Question: 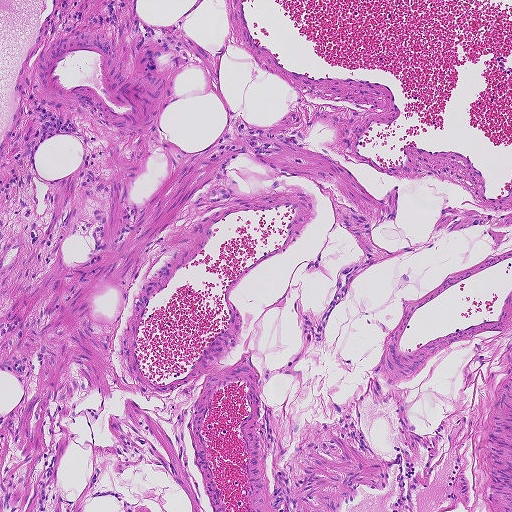
A 0.93-mm field of an H&E-stained sentinel lymph node from a breast-cancer patient (whole-slide image), shown at about 5×.
Estimate the proportion of this field that is metastatic tumour.

Choices:
 (A) about 25% to 45%
 (B) none: no tumour is outlined
 (C) about 50% or more
 (D) about 10% to 20%
 (E) about 5% or less

Answer: (B) none: no tumour is outlined
No metastatic tumour is outlined in this field.